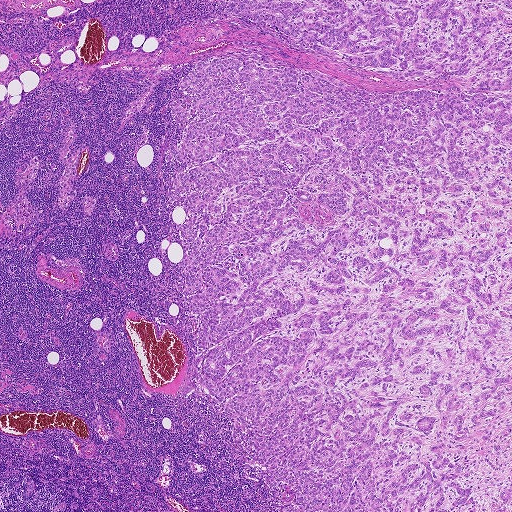
A 1.9-mm field of an H&E-stained sentinel lymph node from a breast-cancer patient (whole-slide image), shown at about 2.5×.
Metastatic tumour outline, simplified to 22 points and listed clockwise in crop pixels (x, y): (217, 0), (511, 0), (511, 511), (278, 511), (292, 487), (268, 491), (233, 443), (228, 398), (180, 392), (208, 348), (179, 287), (198, 188), (167, 198), (169, 104), (192, 106), (178, 83), (203, 58), (387, 92), (440, 88), (408, 85), (393, 87), (381, 85).
About 60% of the image area is annotated as tumour.